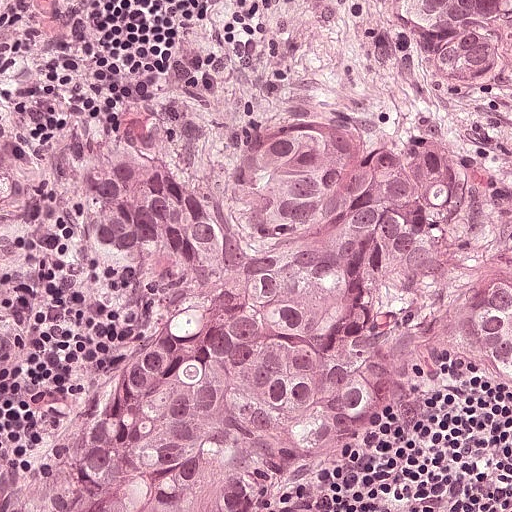
A 0.25-mm field of an H&E-stained sentinel lymph node from a breast-cancer patient (whole-slide image), shown at about 20×.
Outlines of two tumour regions, largest first (closed clockwise paths, crop pixels): region 1: (180, 75), (278, 110), (410, 110), (492, 161), (484, 197), (448, 252), (478, 264), (510, 246), (511, 352), (498, 346), (452, 364), (213, 511), (45, 511), (95, 347), (159, 280), (134, 254), (58, 217), (72, 142), (98, 108); region 2: (511, 0), (511, 90), (467, 83), (426, 62), (387, 2).
The annotated tumour makes up about 55% of the crop.